H&E-stained section of a sentinel lymph node (breast cancer), from a whole-slide image, viewed at about 2.5×: the field is about 2.0 mm across.
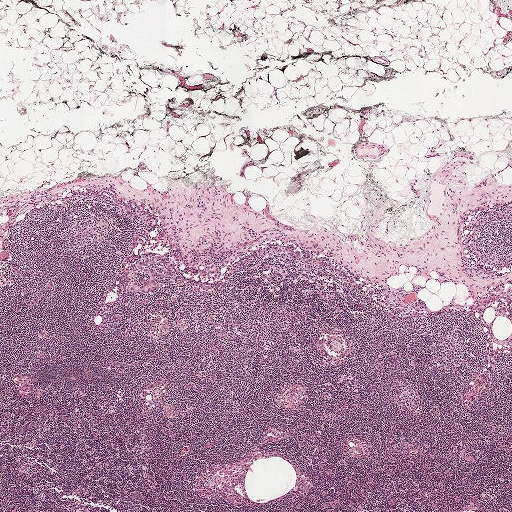
The outlined metastatic tumour's edge, as a closed clockwise path of 17 points: (140, 261), (148, 261), (150, 270), (166, 275), (156, 276), (157, 281), (164, 283), (164, 285), (159, 290), (148, 292), (140, 291), (132, 292), (126, 290), (128, 281), (123, 271), (131, 266), (136, 266).
Under 5% of the image area is annotated as tumour.